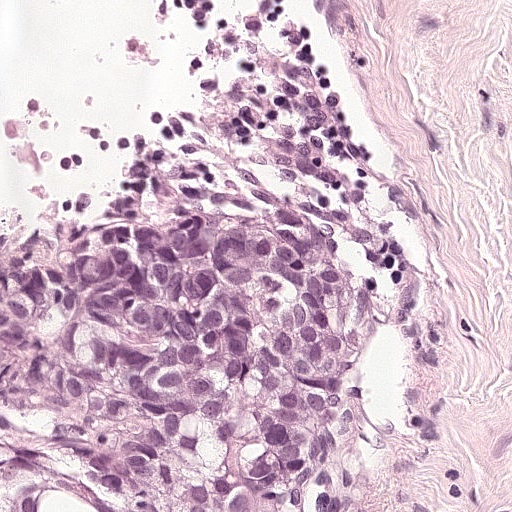
This is a crop of a whole-slide image: an H&E-stained breast-cancer sentinel lymph node section at roughly 20× magnification (the crop spans about 0.25 mm).
Tumour region outline (a closed clockwise path, crop pixels): (315, 97), (343, 110), (368, 155), (350, 264), (386, 314), (364, 386), (354, 510), (0, 511), (0, 248), (136, 230), (159, 175), (209, 147), (284, 172), (298, 161).
About 45% of this field is tumour.